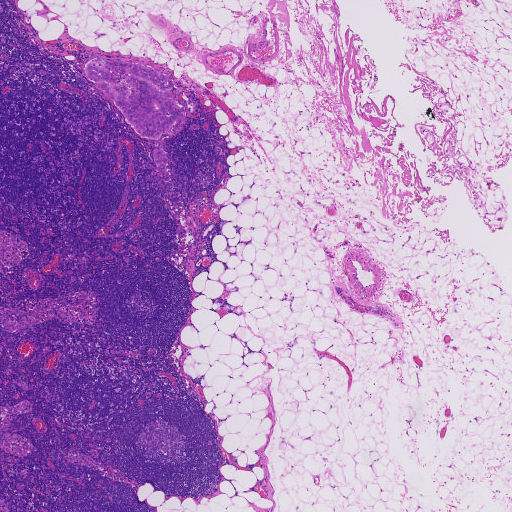
H&E-stained section of a sentinel lymph node (breast cancer), from a whole-slide image, viewed at about 2.5×: the field is about 1.9 mm across.
Boundaries of two metastatic tumour regions, simplified and listed clockwise, largest first: region 1: (97, 57), (142, 65), (169, 75), (174, 84), (168, 99), (175, 99), (184, 111), (180, 131), (173, 135), (172, 127), (162, 133), (158, 139), (145, 139), (136, 133), (85, 72), (86, 63); region 2: (157, 146), (161, 146), (163, 148), (166, 153), (168, 159), (164, 168), (166, 171), (169, 172), (169, 175), (168, 176), (165, 176), (160, 174), (155, 163), (153, 155), (154, 152).
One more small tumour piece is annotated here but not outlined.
The annotated tumour makes up under 5% of the crop.